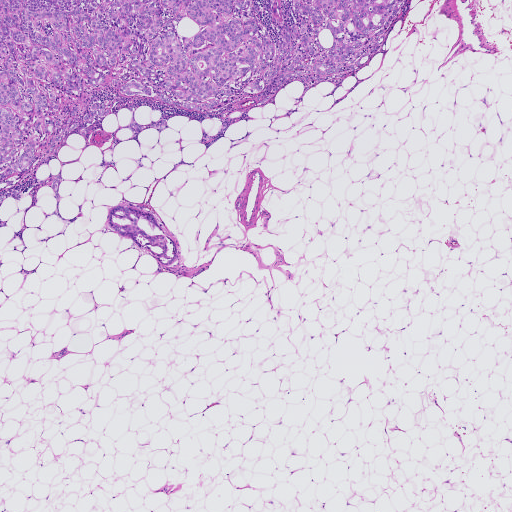
A 1.9-mm field of an H&E-stained sentinel lymph node from a breast-cancer patient (whole-slide image), shown at about 2.5×.
Question: Where is the metastatic tumour in this field?
Answer: Four metastatic tumour regions, each outlined as a closed clockwise path in crop pixels (x, y), largest first: region 1: (0, 0), (402, 0), (379, 51), (333, 95), (325, 97), (331, 80), (308, 90), (296, 79), (259, 106), (280, 71), (258, 100), (193, 111), (123, 95), (110, 76), (70, 99), (82, 115), (99, 99), (109, 115), (10, 178), (19, 197), (0, 204), (10, 187), (0, 183); region 2: (122, 205), (150, 212), (166, 234), (176, 243), (177, 260), (171, 265), (160, 262), (146, 249), (112, 231), (106, 218), (107, 210), (110, 208); region 3: (134, 104), (136, 107), (134, 112), (135, 120), (138, 124), (149, 126), (164, 119), (167, 119), (168, 121), (168, 126), (167, 128), (160, 132), (155, 129), (147, 128), (138, 134), (133, 134), (129, 128), (132, 114), (127, 108), (129, 105); region 4: (61, 173), (63, 180), (60, 184), (59, 191), (62, 197), (58, 206), (50, 185), (52, 182), (41, 184), (39, 181).
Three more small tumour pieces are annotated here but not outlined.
About 15% of the image area is annotated as tumour.